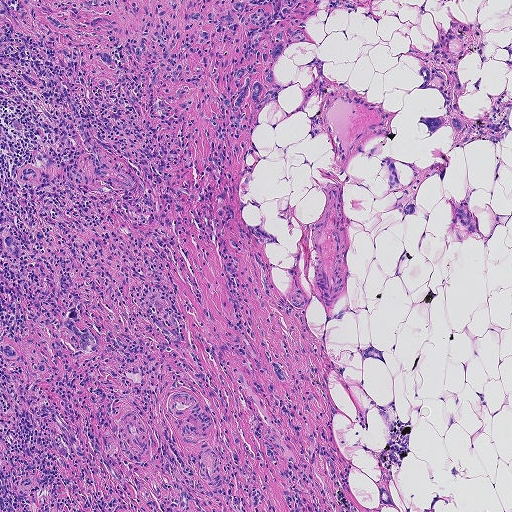
This is a crop of a whole-slide image: an H&E-stained breast-cancer sentinel lymph node section at roughly 5× magnification (the crop spans about 0.93 mm).
The eight largest tumour regions' boundaries, simplified and listed clockwise, largest first: region 1: (0, 0), (356, 2), (354, 11), (327, 3), (312, 13), (305, 30), (314, 43), (295, 42), (274, 60), (282, 87), (264, 97), (250, 128), (228, 113), (220, 130), (196, 117), (169, 123), (152, 115), (138, 72), (118, 89), (100, 90), (90, 38), (34, 15), (0, 18); region 2: (457, 115), (463, 121), (463, 130), (454, 130), (448, 125), (440, 126), (432, 136), (421, 123), (421, 117), (439, 118); region 3: (9, 344), (19, 353), (30, 360), (48, 366), (45, 371), (33, 369), (28, 366), (15, 367), (10, 363), (3, 352), (4, 346); region 4: (457, 201), (466, 204), (474, 219), (476, 229), (470, 234), (463, 229), (458, 222), (453, 209); region 5: (63, 320), (70, 320), (74, 325), (87, 327), (96, 336), (98, 342), (94, 346), (82, 340), (63, 326); region 6: (391, 157), (404, 189), (390, 190), (387, 186), (388, 168), (384, 160); region 7: (26, 167), (38, 172), (39, 178), (35, 182), (28, 183), (22, 182), (19, 176), (21, 170); region 8: (7, 235), (12, 238), (19, 248), (19, 255), (14, 257), (8, 254), (4, 249), (4, 240).
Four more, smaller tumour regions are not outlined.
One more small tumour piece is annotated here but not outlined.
The annotated tumour makes up about 10% of the crop.